Question: 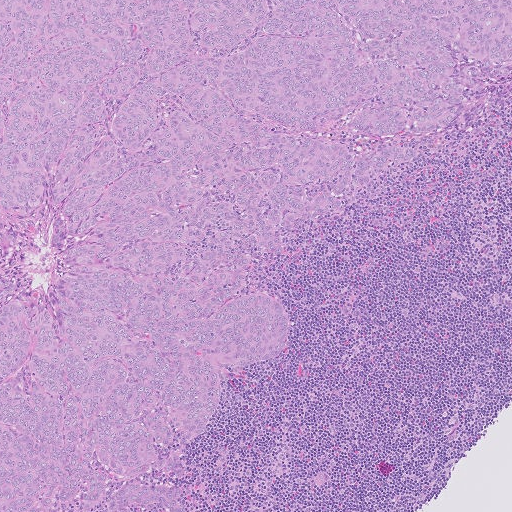
Which magnification is this H&E lymph node field most likely shown at?

Choices:
 (A) about 40×
 (B) about 20×
 (C) about 5×
 (D) about 10×
 (E) about 2.5×

Answer: (C) about 5×
H&E-stained section of a sentinel lymph node (breast cancer), from a whole-slide image, viewed at about 5×: the field is about 1.0 mm across.
The outlined metastatic tumour's edge, as a closed clockwise path of 22 points: (0, 0), (511, 0), (511, 77), (469, 90), (440, 130), (354, 145), (416, 147), (416, 158), (340, 213), (288, 230), (283, 251), (255, 262), (250, 284), (287, 307), (294, 339), (229, 375), (189, 451), (187, 479), (145, 476), (186, 489), (186, 511), (0, 511).
About 65% of this field is tumour.